Question: 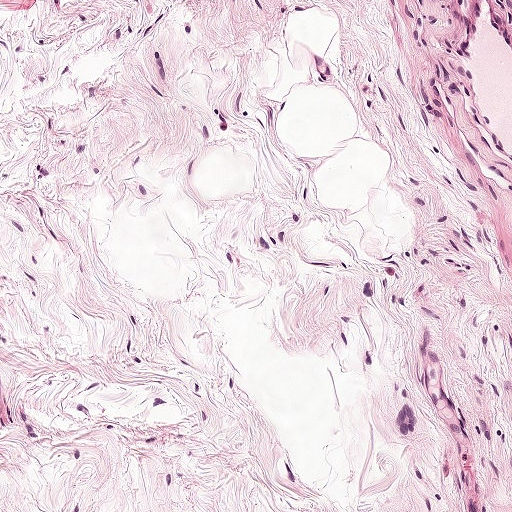
A 0.5-mm field of an H&E-stained sentinel lymph node from a breast-cancer patient (whole-slide image), shown at about 10×.
About how much of this crop is taken up by metastatic carcinoma?

Choices:
 (A) about 10% to 20%
 (B) about 25% to 45%
 (C) none: no tumour is outlined
 (D) about 50% or more
 (E) about 5% or less

Answer: (E) about 5% or less
Under 5% of the field is tumour.
Tumour region outline (a closed clockwise path, crop pixels): (410, 396), (424, 417), (425, 425), (422, 434), (409, 442), (400, 440), (396, 432), (390, 427), (391, 413), (395, 406), (403, 398).